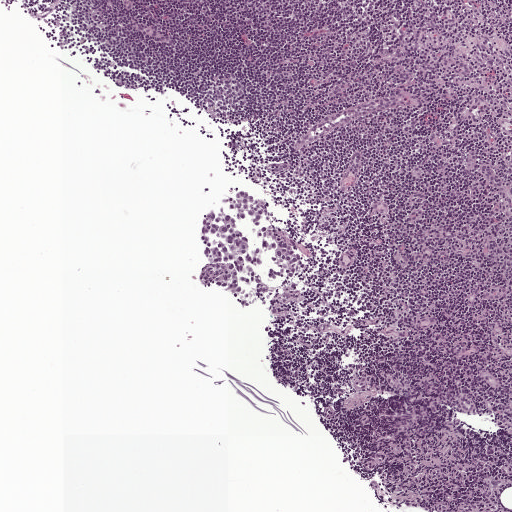
This is a crop of a whole-slide image: an H&E-stained breast-cancer sentinel lymph node section at roughly 5× magnification (the crop spans about 1 mm).
Metastatic tumour outline, simplified to 19 points and listed clockwise in crop pixels (x, y): (242, 189), (261, 193), (270, 205), (279, 234), (291, 241), (300, 253), (300, 268), (292, 281), (281, 279), (267, 288), (264, 308), (256, 305), (243, 308), (223, 290), (200, 286), (199, 272), (206, 261), (200, 227), (229, 194).
The annotated tumour makes up about 5% of the crop.